Image:
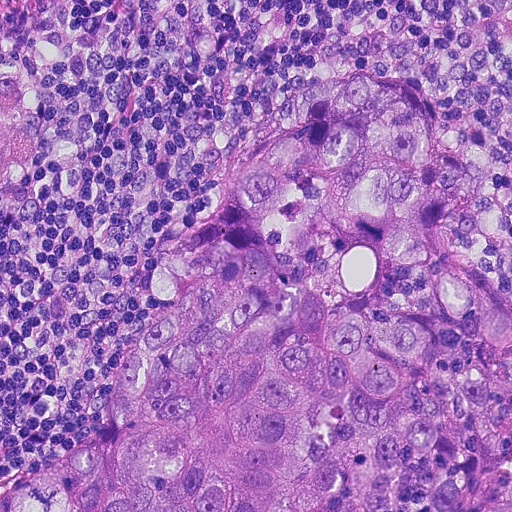
This is a crop of a whole-slide image: an H&E-stained breast-cancer sentinel lymph node section at roughly 20× magnification (the crop spans about 0.23 mm).
Question:
Is there metastatic carcinoma in this field?
Answer:
Yes.
One metastatic tumour region; its boundary, reduced to 13 corners and listed clockwise: (380, 74), (409, 104), (436, 221), (511, 302), (511, 511), (0, 511), (0, 485), (64, 464), (90, 434), (168, 248), (201, 222), (246, 152), (340, 78).
About 50% of this field is tumour.

Image:
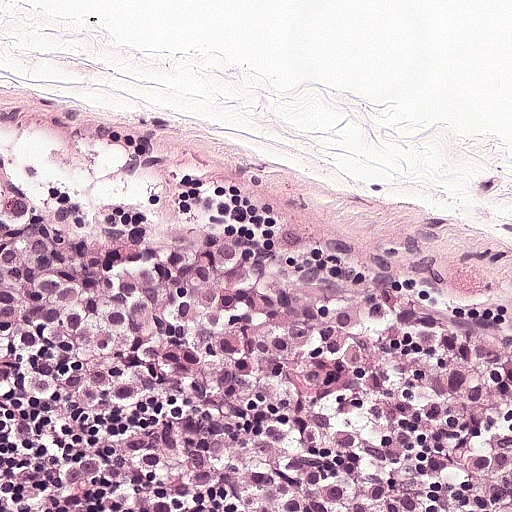
H&E-stained section of a sentinel lymph node (breast cancer), from a whole-slide image, viewed at about 20×: the field is about 0.25 mm across.
Question:
Is there metastatic carcinoma in this field?
Answer:
Yes.
The outlined metastatic tumour's edge, as a closed clockwise path of 6 points: (0, 160), (212, 207), (358, 273), (510, 362), (511, 511), (0, 511).
The annotated tumour makes up about 55% of the crop.

Image:
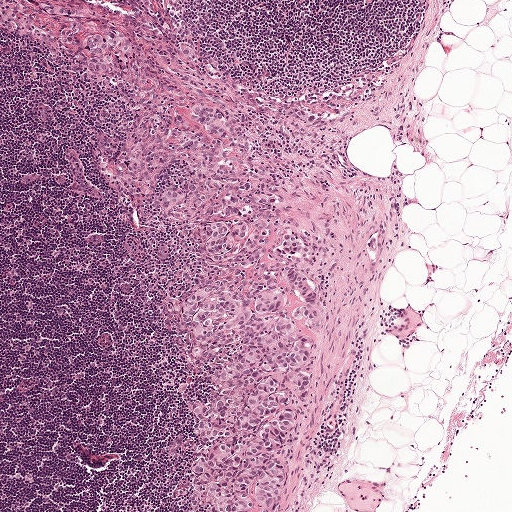
A 1-mm field of an H&E-stained sentinel lymph node from a breast-cancer patient (whole-slide image), shown at about 5×.
Question:
Is there metastatic carcinoma in this field?
Answer:
Yes.
Three metastatic tumour regions, each outlined as a closed clockwise path in crop pixels (x, y), largest first: region 1: (210, 160), (277, 189), (285, 212), (272, 232), (308, 237), (306, 264), (320, 270), (326, 304), (274, 511), (194, 511), (174, 491), (191, 472), (193, 410), (244, 344), (237, 334), (195, 357), (162, 306), (216, 266), (199, 231), (160, 216), (152, 201); region 2: (119, 29), (126, 32), (132, 39), (133, 44), (127, 60), (114, 77), (93, 80), (86, 78), (80, 71), (80, 61), (85, 50), (85, 45), (81, 39), (94, 32); region 3: (207, 98), (227, 112), (231, 120), (230, 140), (223, 142), (209, 135), (196, 121), (191, 118), (188, 108), (190, 104).
About 15% of this field is tumour.

Image:
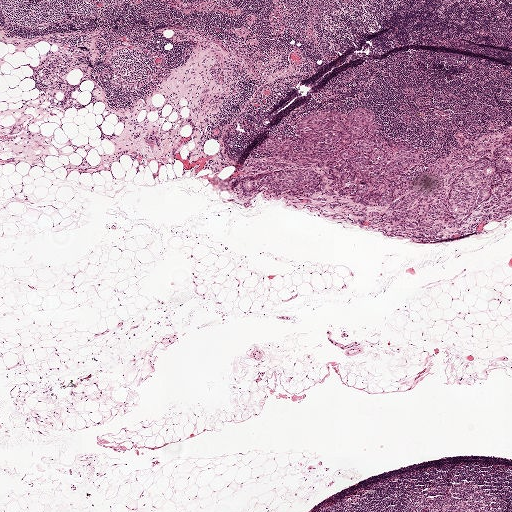
A 2.0-mm field of an H&E-stained sentinel lymph node from a breast-cancer patient (whole-slide image), shown at about 2.5×.
Question:
Is there metastatic carcinoma in this field?
Answer:
Yes.
Metastatic tumour outline, simplified to 24 points and listed clockwise in crop pixels (x, y): (357, 107), (422, 152), (407, 178), (460, 152), (492, 152), (511, 134), (511, 209), (468, 233), (406, 238), (378, 232), (345, 208), (327, 208), (330, 196), (326, 203), (281, 199), (260, 190), (240, 197), (245, 177), (294, 166), (260, 148), (264, 141), (293, 136), (298, 120), (313, 112).
The annotated tumour makes up about 10% of the crop.